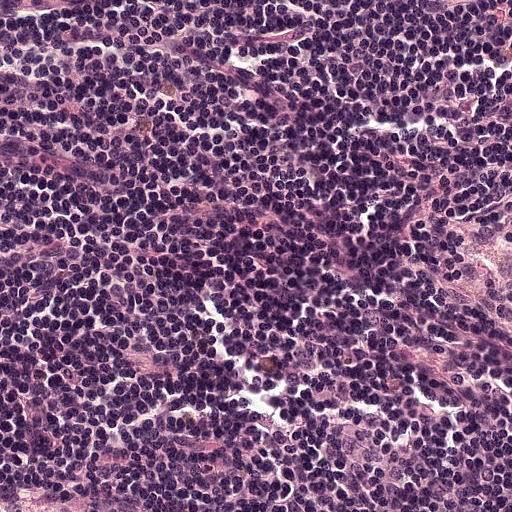
H&E-stained section of a sentinel lymph node (breast cancer), from a whole-slide image, viewed at about 20×: the field is about 0.25 mm across.